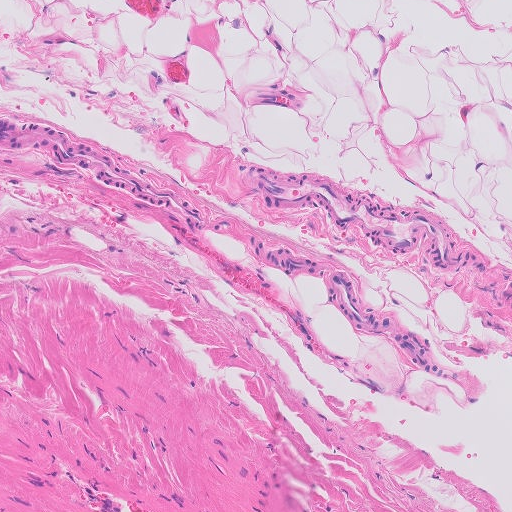
This is a crop of a whole-slide image: an H&E-stained breast-cancer sentinel lymph node section at roughly 10× magnification (the crop spans about 0.51 mm).